Image:
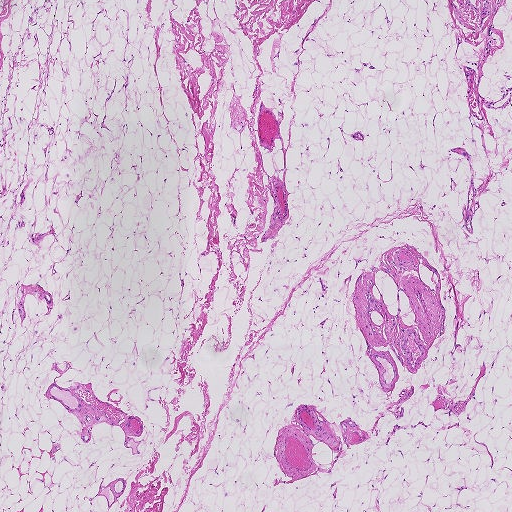
Lymph node section stained with H&E, from a whole-slide image of a breast-cancer sentinel node. Magnification about 2.5×, about 1.9 mm across the frame.
Question:
Is there metastatic carcinoma in this field?
Answer:
No: no metastatic tumour is outlined anywhere in this field.